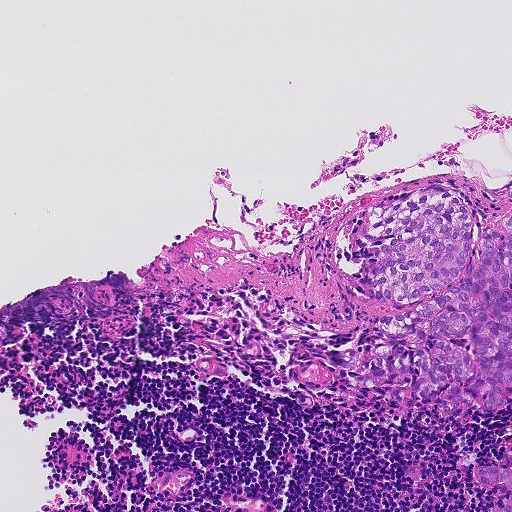
A 0.46-mm field of an H&E-stained sentinel lymph node from a breast-cancer patient (whole-slide image), shown at about 10×.
Outlines of four tumour regions, largest first (closed clockwise paths, crop pixels): region 1: (434, 185), (466, 202), (480, 225), (501, 232), (511, 212), (504, 410), (452, 415), (417, 400), (402, 411), (385, 406), (386, 388), (366, 388), (339, 358), (370, 354), (380, 339), (374, 316), (419, 301), (394, 307), (352, 288), (364, 262), (351, 253), (366, 211); region 2: (511, 447), (511, 491), (504, 484), (486, 484), (479, 478), (479, 469), (497, 465), (504, 460), (507, 452); region 3: (511, 497), (511, 511), (492, 511), (495, 508), (504, 506); region 4: (511, 187), (511, 203), (504, 200), (506, 192).
The annotated tumour makes up about 10% of the crop.